This is a crop of a whole-slide image: an H&E-stained breast-cancer sentinel lymph node section at roughly 10× magnification (the crop spans about 0.46 mm).
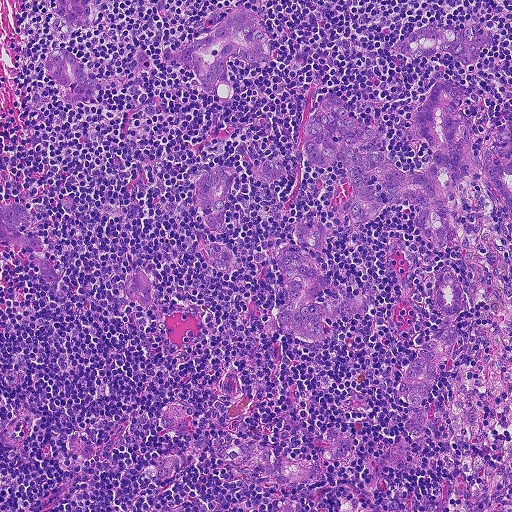
Outlines of the eight largest metastatic tumour regions, each a closed clockwise path in crop pixels (x, y), largest first: region 1: (442, 79), (454, 84), (458, 133), (469, 126), (474, 160), (448, 203), (448, 246), (436, 250), (414, 218), (419, 206), (349, 222), (348, 173), (339, 163), (310, 164), (304, 126), (325, 94), (338, 94), (373, 129), (389, 163), (412, 172), (429, 156), (418, 108); region 2: (234, 8), (244, 8), (255, 15), (272, 50), (272, 62), (261, 68), (238, 56), (226, 60), (234, 98), (222, 100), (209, 98), (200, 88), (190, 65), (165, 64), (160, 52), (192, 40); region 3: (311, 218), (324, 220), (328, 231), (326, 244), (314, 248), (300, 245), (328, 280), (324, 292), (313, 300), (324, 308), (328, 319), (328, 332), (318, 340), (306, 341), (281, 335), (274, 324), (285, 288), (283, 275), (275, 265), (276, 252), (295, 244), (294, 234), (299, 222); region 4: (456, 270), (460, 295), (456, 319), (454, 344), (441, 366), (432, 390), (426, 401), (419, 406), (428, 416), (428, 428), (419, 437), (407, 435), (404, 422), (412, 408), (402, 401), (400, 388), (410, 364), (442, 324), (434, 294), (436, 282), (443, 271); region 5: (438, 26), (478, 29), (488, 36), (478, 60), (468, 69), (448, 53), (436, 52), (412, 58), (400, 53), (391, 44), (412, 30), (424, 28); region 6: (50, 48), (63, 48), (74, 56), (88, 71), (98, 77), (98, 90), (90, 100), (80, 106), (67, 104), (54, 82), (44, 73), (44, 60); region 7: (14, 202), (24, 208), (31, 220), (44, 257), (59, 280), (50, 282), (38, 276), (37, 262), (32, 251), (6, 248), (0, 251), (0, 207); region 8: (224, 166), (235, 171), (235, 178), (228, 189), (225, 228), (213, 232), (195, 215), (192, 202), (194, 189), (201, 177), (211, 169).
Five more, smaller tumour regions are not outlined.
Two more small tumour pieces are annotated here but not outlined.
Tumour covers about 15% of the frame.